H&E-stained section of a sentinel lymph node (breast cancer), from a whole-slide image, viewed at about 2.5×: the field is about 1.9 mm across.
Image:
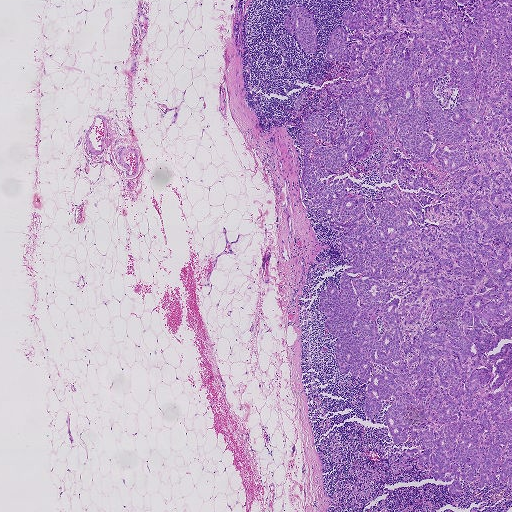
Question:
Describe where the metastatic carcinoma lies in this crop.
Answer:
Boundaries of two metastatic tumour regions, simplified and listed clockwise, largest first: region 1: (511, 0), (511, 491), (464, 486), (457, 503), (416, 460), (392, 474), (391, 404), (365, 419), (368, 381), (339, 372), (324, 330), (319, 293), (341, 292), (352, 266), (342, 234), (308, 219), (291, 110), (308, 87), (304, 111), (347, 80), (325, 52), (354, 3); region 2: (294, 3), (309, 10), (314, 21), (317, 41), (317, 49), (312, 55), (305, 53), (294, 35), (287, 32), (283, 25), (284, 13), (288, 12), (291, 5).
About 35% of the image area is annotated as tumour.